Image:
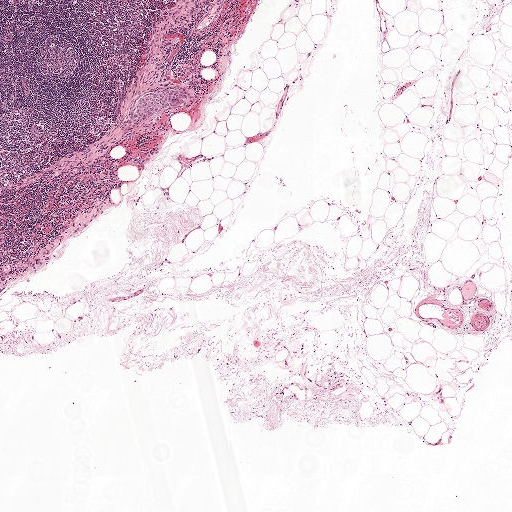
Lymph node section stained with H&E, from a whole-slide image of a breast-cancer sentinel node. Magnification about 2.5×, about 2.0 mm across the frame.
Question:
Does this lymph node field contain metastatic tumour?
Answer:
Yes.
The outlined metastatic tumour's edge, as a closed clockwise path of 11 points: (183, 86), (187, 88), (188, 92), (183, 103), (153, 113), (139, 122), (130, 122), (131, 113), (143, 95), (162, 88), (173, 89).
The annotated tumour makes up under 5% of the crop.